Question: 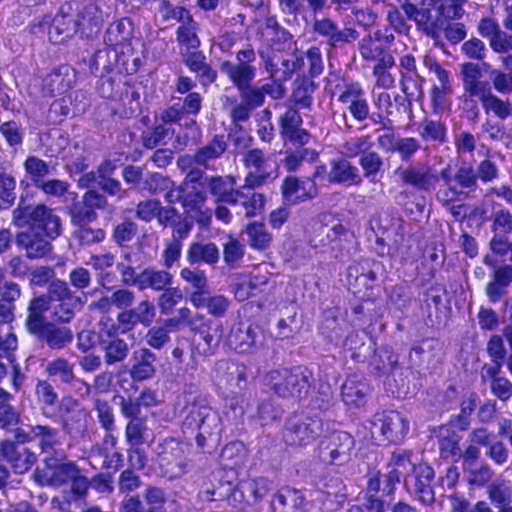
Which magnification is this H&E lymph node field most likely shown at?

Choices:
 (A) about 20×
 (B) about 10×
 (C) about 5×
 (D) about 40×
 (E) about 2.5×

Answer: (D) about 40×
Lymph node section stained with H&E, from a whole-slide image of a breast-cancer sentinel node. Magnification about 40×, about 0.12 mm across the frame.
Outlines of two tumour regions, largest first (closed clockwise paths, crop pixels): region 1: (387, 183), (429, 195), (456, 230), (485, 362), (476, 404), (364, 471), (362, 511), (182, 511), (145, 443), (189, 326), (260, 276), (297, 196); region 2: (0, 0), (159, 1), (177, 42), (174, 87), (125, 161), (85, 179), (46, 158), (0, 75).
The annotated tumour makes up about 40% of the crop.